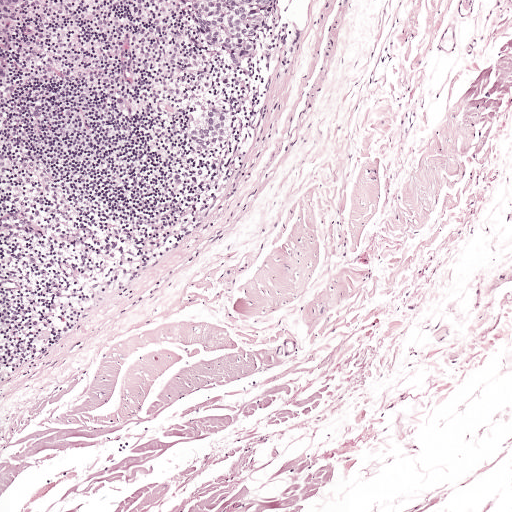
Lymph node section stained with H&E, from a whole-slide image of a breast-cancer sentinel node. Magnification about 5×, about 1 mm across the frame.
Question: Describe where the metastatic carcinoma lies in this crop.
Answer: Five metastatic tumour regions, each outlined as a closed clockwise path in crop pixels (x, y), largest first: region 1: (172, 0), (283, 0), (279, 11), (253, 45), (247, 58), (243, 82), (234, 88), (227, 80), (230, 68), (214, 51), (204, 47), (176, 9); region 2: (222, 104), (233, 121), (233, 135), (228, 146), (220, 154), (209, 158), (195, 156), (186, 148), (182, 138), (183, 124), (199, 106); region 3: (115, 93), (129, 93), (142, 102), (141, 115), (130, 116), (117, 115), (109, 104); region 4: (0, 38), (5, 57), (15, 66), (15, 79), (12, 90), (0, 96), (0, 58); region 5: (0, 0), (26, 0), (21, 19), (0, 17).
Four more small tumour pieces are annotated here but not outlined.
About 5% of this field is tumour.